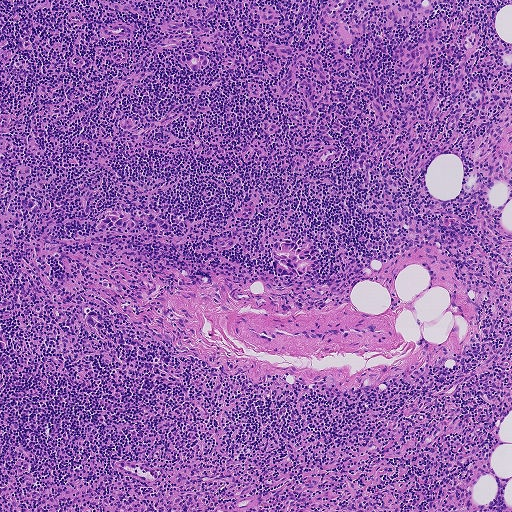
H&E-stained section of a sentinel lymph node (breast cancer), from a whole-slide image, viewed at about 5×: the field is about 0.93 mm across.
Outlines of five tumour regions, largest first (closed clockwise paths, crop pixels): region 1: (281, 237), (300, 246), (315, 244), (318, 251), (318, 266), (306, 274), (299, 276), (278, 274), (273, 268), (273, 253), (269, 243), (274, 238); region 2: (143, 208), (172, 227), (167, 232), (154, 236), (139, 236), (95, 228), (107, 212), (114, 210), (129, 214); region 3: (199, 49), (205, 53), (208, 59), (208, 67), (202, 70), (195, 71), (183, 63), (178, 56), (185, 53); region 4: (90, 308), (101, 317), (103, 324), (102, 331), (97, 331), (86, 323), (83, 311); region 5: (17, 194), (25, 196), (37, 204), (40, 210), (34, 214), (28, 214), (18, 202).
Tumour covers under 5% of the frame.